H&E-stained section of a sentinel lymph node (breast cancer), from a whole-slide image, viewed at about 20×: the field is about 0.23 mm across.
Question: 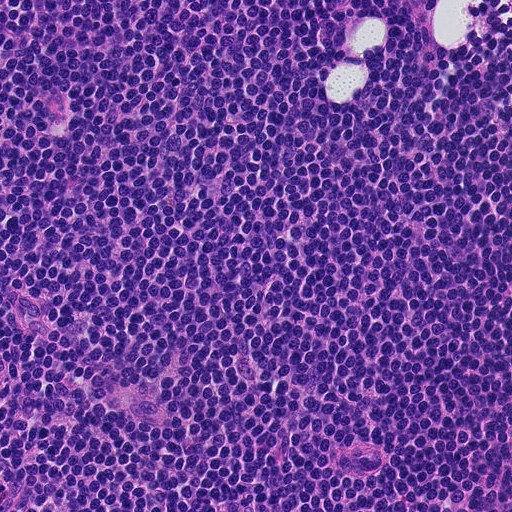
What fraction of the image area is metastatic tumour?

Choices:
 (A) about 5% or less
 (B) about 25% to 45%
 (C) about 10% to 20%
 (D) about 50% or more
 (E) none: no tumour is outlined

Answer: (E) none: no tumour is outlined
No metastatic tumour is outlined in this field.